Question: 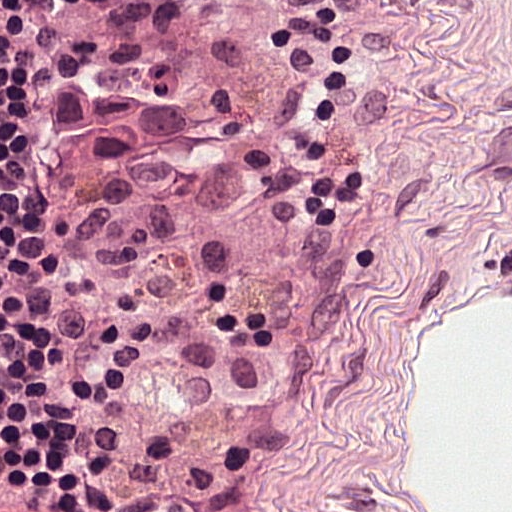
At roughly what magnification is this field shown?

Choices:
 (A) about 2.5×
 (B) about 10×
 (C) about 20×
 (D) about 40×
 (E) about 5×

Answer: (D) about 40×
H&E-stained section of a sentinel lymph node (breast cancer), from a whole-slide image, viewed at about 40×: the field is about 0.12 mm across.
Tumour region outline (a closed clockwise path, crop pixels): (163, 54), (238, 83), (322, 226), (318, 326), (284, 406), (263, 419), (170, 413), (113, 390), (49, 315), (77, 233), (52, 140), (59, 56).
About 30% of this field is tumour.